This is a crop of a whole-slide image: an H&E-stained breast-cancer sentinel lymph node section at roughly 20× magnification (the crop spans about 0.25 mm).
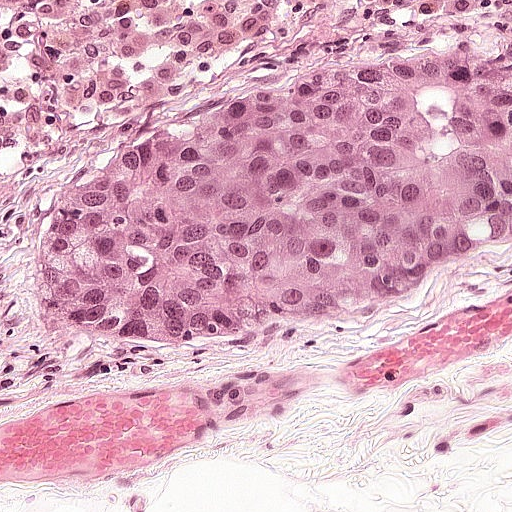
The outlined metastatic tumour's edge, as a closed clockwise path of 9 points: (378, 32), (511, 50), (511, 277), (180, 339), (95, 328), (31, 282), (28, 222), (53, 165), (268, 64).
The annotated tumour makes up about 45% of the crop.